Image:
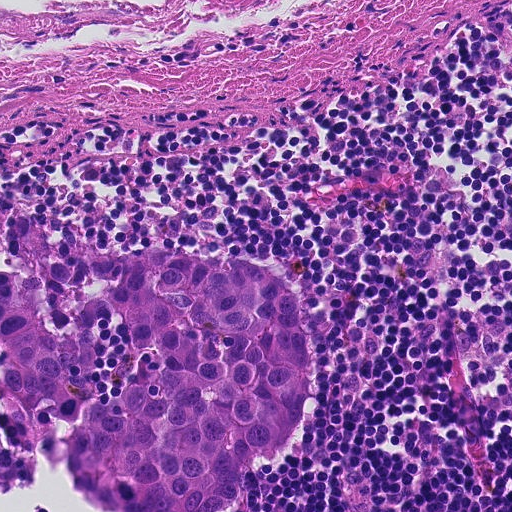
Lymph node section stained with H&E, from a whole-slide image of a breast-cancer sentinel node. Magnification about 20×, about 0.23 mm across the frame.
Question:
Show where the tumour is in this image.
Answer:
One metastatic tumour region; its boundary, reduced to 16 corners and listed clockwise: (30, 222), (63, 260), (163, 249), (288, 276), (302, 297), (309, 363), (302, 416), (237, 501), (226, 511), (110, 511), (71, 488), (48, 455), (0, 461), (0, 249), (12, 260), (4, 225).
About 25% of the image area is annotated as tumour.